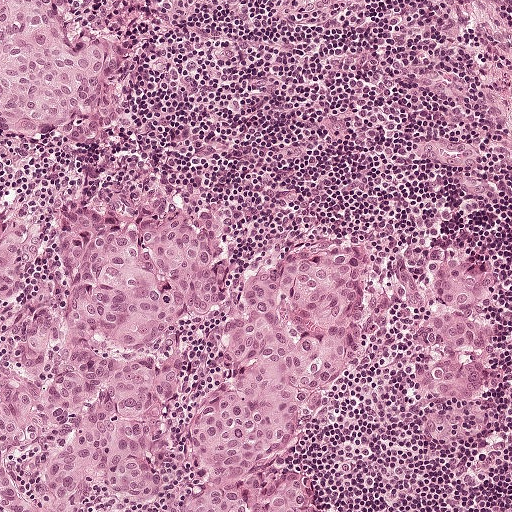
H&E-stained section of a sentinel lymph node (breast cancer), from a whole-slide image, viewed at about 10×: the field is about 0.5 mm across.
Metastatic tumour is annotated in this field.
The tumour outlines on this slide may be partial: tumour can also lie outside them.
Boundaries of two metastatic tumour regions, simplified and listed clockwise, largest first: region 1: (0, 0), (50, 0), (93, 36), (130, 115), (137, 164), (204, 190), (231, 232), (233, 286), (190, 337), (189, 377), (211, 364), (222, 317), (270, 254), (350, 247), (375, 260), (374, 306), (317, 433), (320, 456), (365, 511), (0, 511); region 2: (481, 252), (492, 257), (499, 271), (499, 293), (490, 307), (500, 331), (499, 347), (489, 354), (492, 393), (480, 429), (454, 441), (423, 436), (413, 396), (413, 358), (406, 344), (409, 324), (430, 298), (427, 275), (437, 260), (447, 262).
About 55% of the image area is annotated as tumour.